Image:
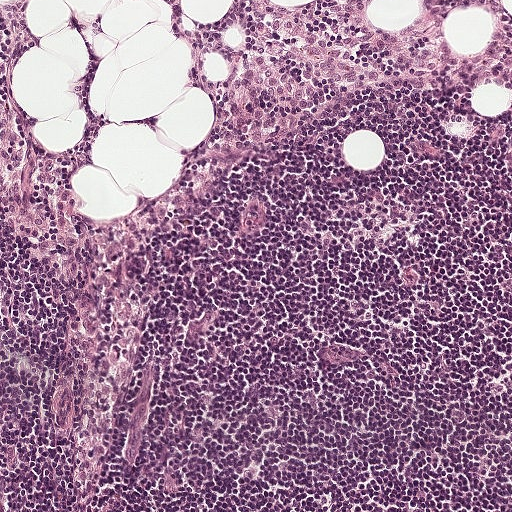
A 0.5-mm field of an H&E-stained sentinel lymph node from a breast-cancer patient (whole-slide image), shown at about 10×.
Question:
Is any metastatic breast cancer visible in this crop?
Answer:
No: no metastatic tumour is outlined anywhere in this field.